H&E-stained section of a sentinel lymph node (breast cancer), from a whole-slide image, viewed at about 20×: the field is about 0.25 mm across.
Image:
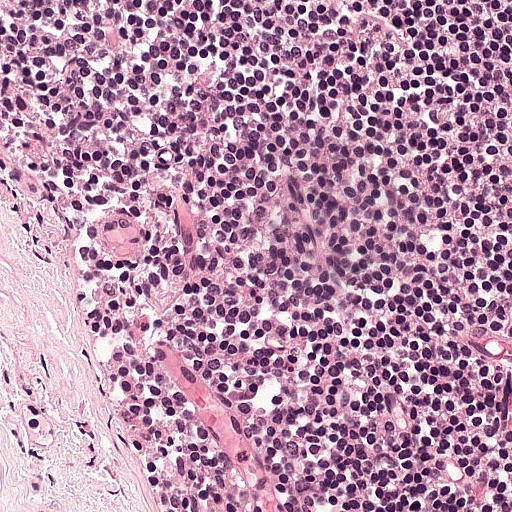
Question:
Is any metastatic breast cancer visible in this crop?
Answer:
No: no metastatic tumour is outlined anywhere in this field.